Question: 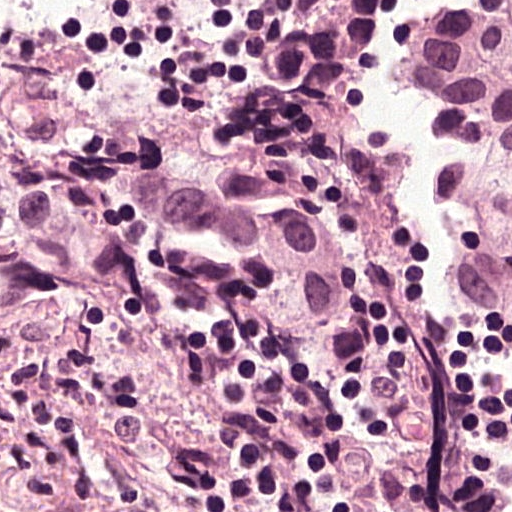
About what magnification does this crop show?

Choices:
 (A) about 10×
 (B) about 40×
 (C) about 5×
 (D) about 2.5×
 (E) about 20×

Answer: (B) about 40×
H&E-stained section of a sentinel lymph node (breast cancer), from a whole-slide image, viewed at about 40×: the field is about 0.12 mm across.
Outlines of three tumour regions, largest first (closed clockwise paths, crop pixels): region 1: (0, 127), (70, 157), (264, 160), (336, 194), (363, 235), (345, 326), (317, 350), (270, 341), (158, 279), (0, 292); region 2: (424, 0), (429, 14), (427, 0), (511, 0), (511, 319), (482, 292), (476, 264), (432, 198), (432, 70), (366, 114), (335, 114), (135, 2); region 3: (0, 0), (55, 0), (51, 5), (10, 23), (4, 30), (1, 30).
The annotated tumour makes up about 35% of the crop.